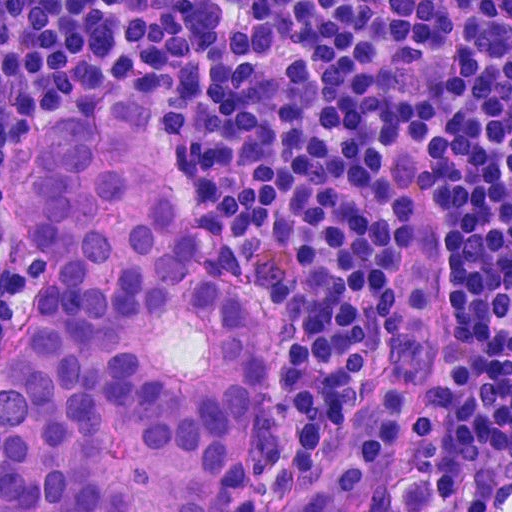
This is a crop of a whole-slide image: an H&E-stained breast-cancer sentinel lymph node section at roughly 40× magnification (the crop spans about 0.12 mm).
Tumour region outline (a closed clockwise path, crop pixels): (60, 120), (166, 141), (199, 248), (218, 276), (280, 310), (282, 343), (241, 511), (0, 511), (0, 362), (44, 260), (0, 190), (5, 156).
The annotated tumour makes up about 35% of the crop.